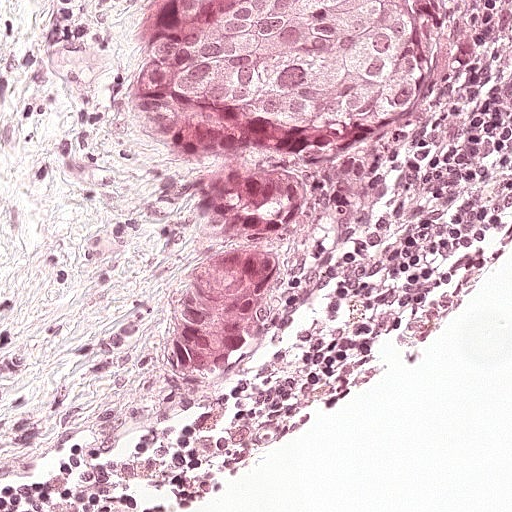
This is a crop of a whole-slide image: an H&E-stained breast-cancer sentinel lymph node section at roughly 20× magnification (the crop spans about 0.25 mm).
One metastatic tumour region; its boundary, reduced to 10 corners and listed clockwise: (416, 0), (435, 110), (394, 142), (286, 168), (215, 170), (121, 146), (106, 114), (118, 54), (132, 36), (207, 2).
About 20% of this field is tumour.